Question: 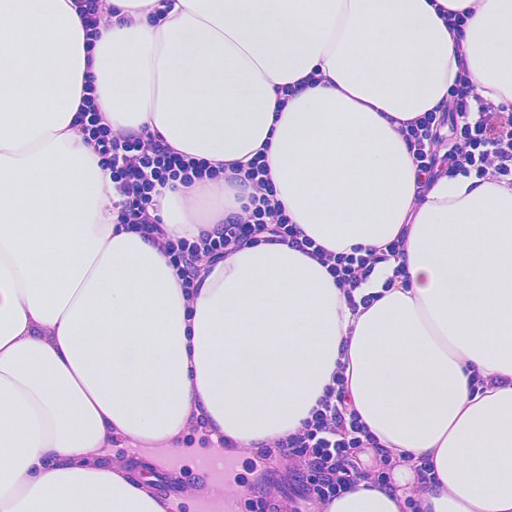
Which magnification is this H&E lymph node field most likely shown at?

Choices:
 (A) about 5×
 (B) about 10×
 (C) about 40×
 (D) about 20×
 (E) about 2.5×

Answer: (D) about 20×
This is a crop of a whole-slide image: an H&E-stained breast-cancer sentinel lymph node section at roughly 20× magnification (the crop spans about 0.23 mm).